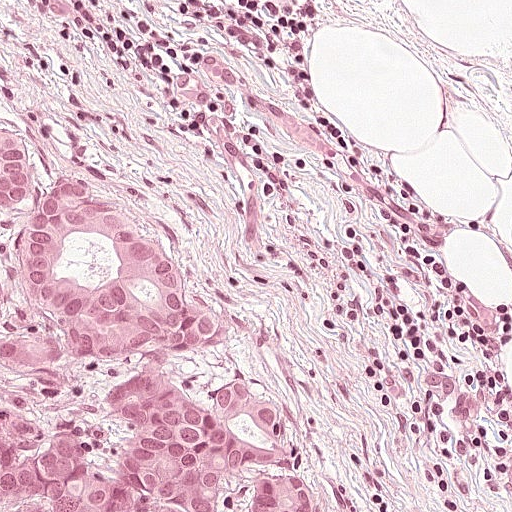
H&E-stained section of a sentinel lymph node (breast cancer), from a whole-slide image, viewed at about 20×: the field is about 0.25 mm across.
Question: Which parts of this field are metastatic tumour? Answer with the outline of each region, in pixels.
Answer: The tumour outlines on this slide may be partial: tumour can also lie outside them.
Tumour region outline (a closed clockwise path, crop pixels): (0, 96), (28, 154), (48, 168), (98, 164), (144, 189), (187, 325), (246, 389), (314, 430), (334, 511), (0, 511).
The annotated tumour makes up about 30% of the crop.